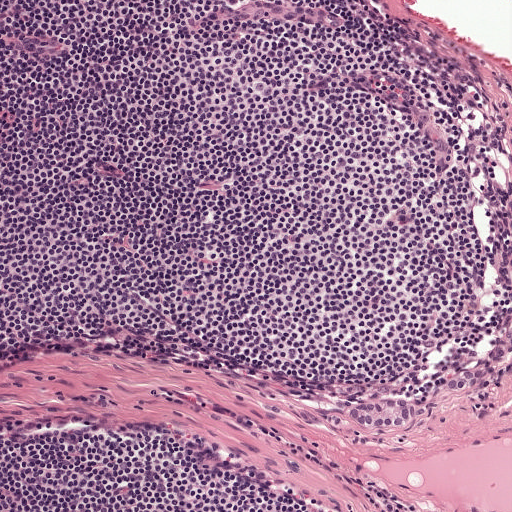
A 0.5-mm field of an H&E-stained sentinel lymph node from a breast-cancer patient (whole-slide image), shown at about 10×.
Boundaries of two metastatic tumour regions, simplified and listed clockwise, largest first: region 1: (404, 398), (413, 402), (415, 415), (408, 428), (365, 428), (352, 422), (347, 412), (358, 402); region 2: (511, 321), (511, 354), (490, 375), (476, 382), (462, 388), (446, 388), (448, 379), (470, 370), (483, 360).
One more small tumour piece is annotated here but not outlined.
Under 5% of the image area is annotated as tumour.